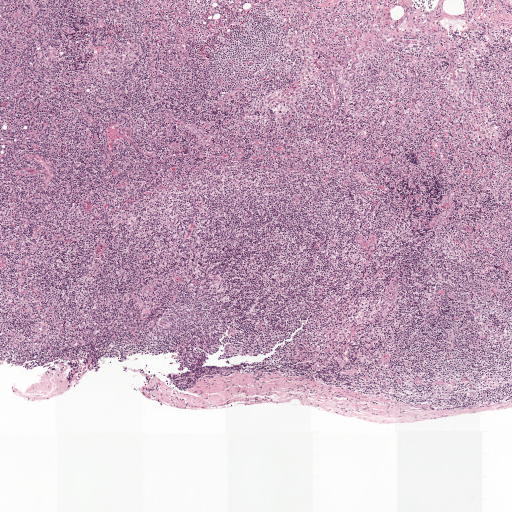
A 2.0-mm field of an H&E-stained sentinel lymph node from a breast-cancer patient (whole-slide image), shown at about 2.5×.
Tumour region outline (a closed clockwise path, crop pixels): (419, 403), (421, 403), (422, 405), (424, 404), (427, 403), (430, 404), (433, 406), (435, 408), (435, 410), (431, 410), (419, 405).
Under 5% of the image area is annotated as tumour.